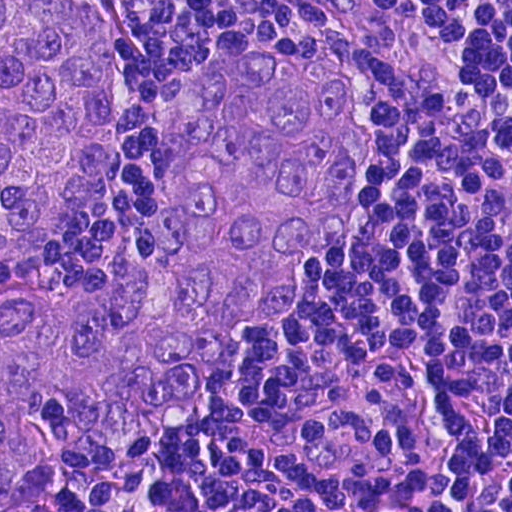
A 0.12-mm field of an H&E-stained sentinel lymph node from a breast-cancer patient (whole-slide image), shown at about 40×.
Boundaries of two metastatic tumour regions, simplified and listed clockwise, largest first: region 1: (289, 44), (332, 62), (361, 97), (371, 139), (362, 184), (293, 297), (260, 334), (235, 334), (193, 410), (154, 433), (110, 434), (50, 399), (41, 487), (0, 511), (0, 285), (111, 273), (135, 237), (172, 92), (200, 57); region 2: (0, 0), (95, 0), (112, 22), (112, 112), (94, 200), (73, 238), (30, 261), (0, 260).
About 40% of the image area is annotated as tumour.